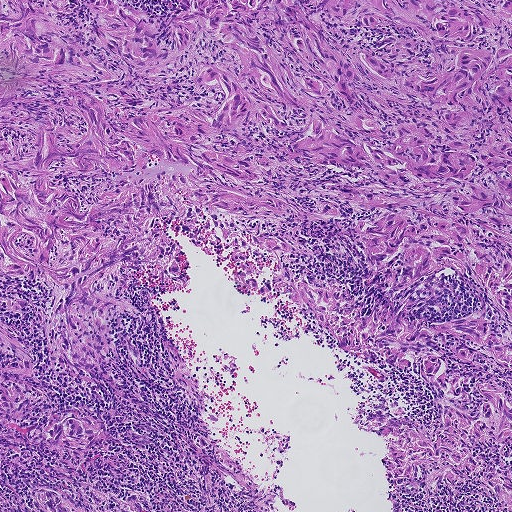
H&E-stained section of a sentinel lymph node (breast cancer), from a whole-slide image, viewed at about 5×: the field is about 0.93 mm across.
Boundaries of three metastatic tumour regions, simplified and listed clockwise, largest first: region 1: (0, 0), (511, 0), (511, 511), (473, 482), (390, 494), (397, 438), (358, 425), (442, 422), (431, 386), (244, 291), (166, 223), (187, 278), (117, 293), (150, 324), (121, 312), (154, 383), (108, 360), (160, 419), (42, 385), (126, 448), (86, 484), (153, 505), (0, 511); region 2: (194, 436), (203, 438), (223, 450), (242, 465), (256, 482), (268, 487), (274, 496), (272, 506), (276, 511), (243, 511), (242, 504), (220, 466), (193, 446); region 3: (200, 464), (211, 464), (207, 470), (213, 478), (220, 500), (221, 511), (194, 511), (203, 495), (198, 475).
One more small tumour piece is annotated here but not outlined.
Tumour covers about 75% of the frame.